Question: 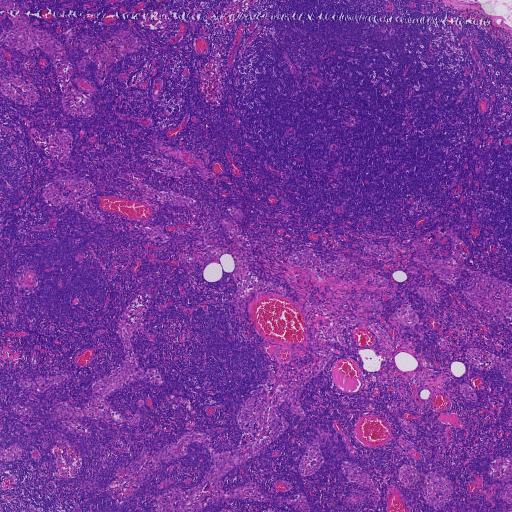
About what magnification does this crop show?

Choices:
 (A) about 10×
 (B) about 5×
 (C) about 2.5×
 (D) about 20×
 (E) about 40×

Answer: (C) about 2.5×
H&E-stained section of a sentinel lymph node (breast cancer), from a whole-slide image, viewed at about 2.5×: the field is about 1.9 mm across.